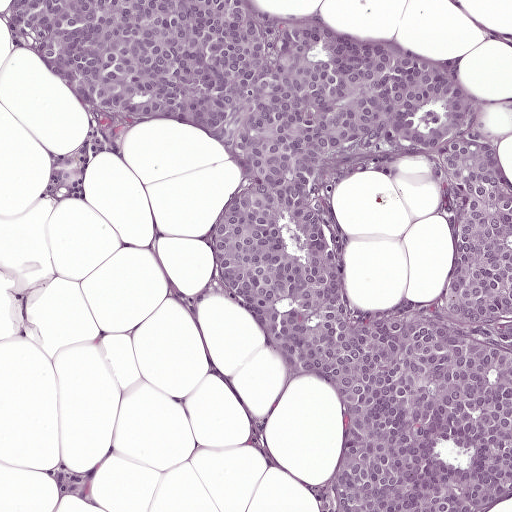
Lymph node section stained with H&E, from a whole-slide image of a breast-cancer sentinel node. Magnification about 10×, about 0.5 mm across the frame.
Tumour region outline (a closed clockwise path, crop pixels): (262, 0), (462, 75), (471, 122), (338, 182), (336, 279), (370, 309), (441, 288), (432, 166), (462, 130), (484, 140), (511, 180), (511, 494), (483, 511), (330, 511), (348, 437), (332, 380), (278, 357), (212, 263), (237, 155), (186, 125), (100, 142), (94, 113), (1, 38), (5, 9).
The annotated tumour makes up about 45% of the crop.